Question: 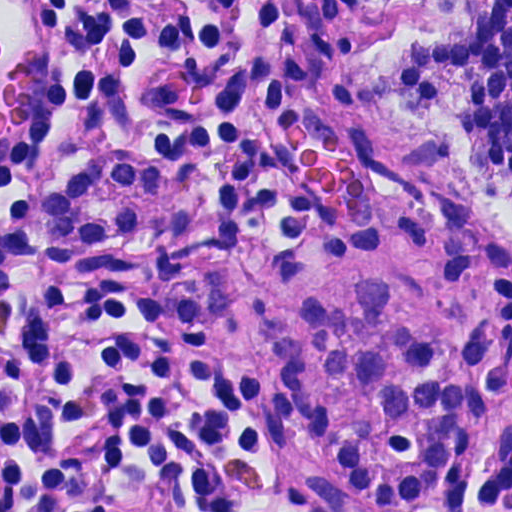
Which magnification is this H&E lymph node field most likely shown at?

Choices:
 (A) about 5×
 (B) about 10×
 (C) about 2.5×
 (D) about 40×
 (E) about 20×

Answer: (D) about 40×
Lymph node section stained with H&E, from a whole-slide image of a breast-cancer sentinel node. Magnification about 40×, about 0.12 mm across the frame.
Outlines of three tumour regions, largest first (closed clockwise paths, crop pixels): region 1: (373, 228), (453, 319), (478, 371), (478, 430), (441, 478), (391, 505), (336, 486), (298, 441), (262, 358), (285, 304), (323, 258); region 2: (355, 0), (511, 0), (511, 240), (366, 98), (387, 25); region 3: (86, 135), (150, 149), (200, 188), (176, 246), (236, 260), (246, 321), (189, 345), (143, 304), (163, 252), (109, 263), (48, 244), (43, 183).
About 35% of this field is tumour.